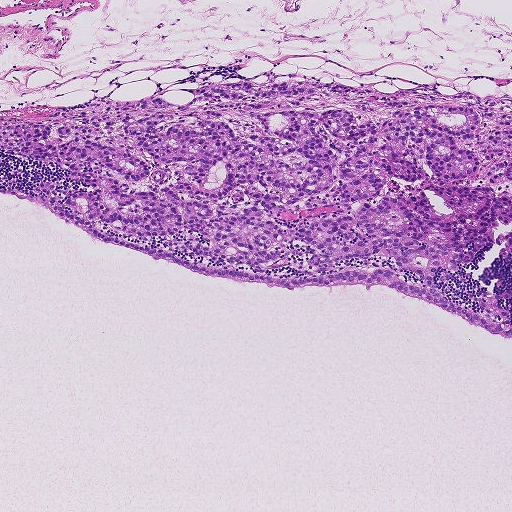
H&E-stained section of a sentinel lymph node (breast cancer), from a whole-slide image, viewed at about 5×: the field is about 0.93 mm across.
This field holds annotated metastatic tumour.
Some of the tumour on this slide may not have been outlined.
Metastatic tumour outline, simplified to 17 points and listed clockwise in crop pixels (x, y): (268, 79), (420, 102), (504, 100), (511, 338), (377, 285), (283, 290), (211, 278), (0, 194), (67, 174), (0, 152), (0, 120), (84, 122), (75, 118), (82, 110), (186, 101), (193, 95), (180, 90).
About 35% of the image area is annotated as tumour.